Lymph node section stained with H&E, from a whole-slide image of a breast-cancer sentinel node. Magnification about 20×, about 0.25 mm across the frame.
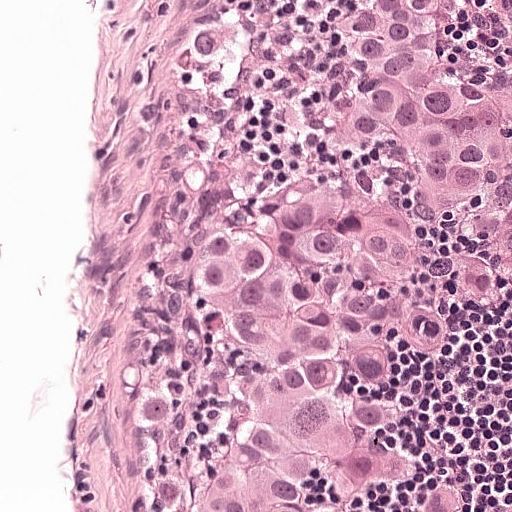
One metastatic tumour region; its boundary, reduced to 24 corners and listed clockwise: (318, 0), (449, 0), (454, 48), (511, 42), (511, 298), (436, 324), (407, 368), (363, 396), (380, 440), (438, 478), (430, 504), (390, 511), (372, 486), (343, 484), (338, 511), (173, 511), (166, 446), (224, 394), (222, 352), (176, 280), (176, 254), (205, 221), (290, 194), (315, 171).
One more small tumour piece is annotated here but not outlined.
Tumour covers about 45% of the frame.